Question: 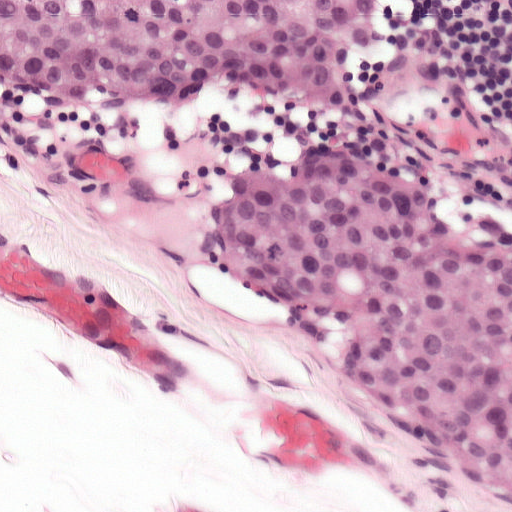
Which magnification is this H&E lymph node field most likely shown at?

Choices:
 (A) about 40×
 (B) about 2.5×
 (C) about 10×
 (D) about 5×
 (E) about 20×

Answer: (E) about 20×
A 0.25-mm field of an H&E-stained sentinel lymph node from a breast-cancer patient (whole-slide image), shown at about 20×.
Two metastatic tumour regions, each outlined as a closed clockwise path in crop pixels (x, y), largest first: region 1: (350, 142), (511, 213), (511, 503), (390, 441), (281, 319), (236, 296), (204, 257), (202, 206), (239, 172); region 2: (0, 0), (376, 0), (346, 89), (306, 118), (254, 133), (150, 112), (0, 96).
Tumour covers about 40% of the frame.
Question: 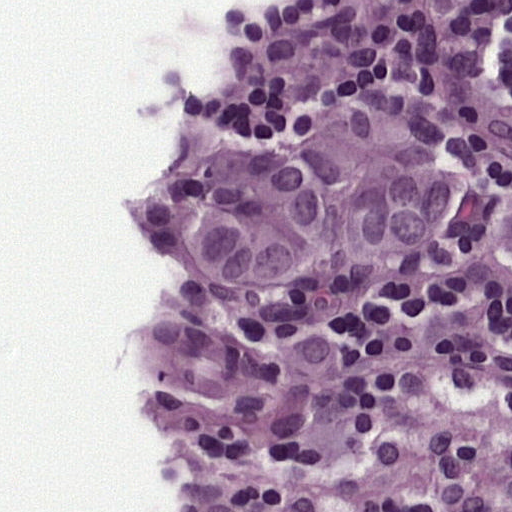
Which magnification is this H&E lymph node field most likely shown at?

Choices:
 (A) about 20×
 (B) about 40×
 (C) about 2.5×
 (D) about 10×
 (E) about 5×

Answer: (B) about 40×
A 0.12-mm field of an H&E-stained sentinel lymph node from a breast-cancer patient (whole-slide image), shown at about 40×.
Tumour region outline (a closed clockwise path, crop pixels): (359, 92), (403, 96), (450, 128), (468, 174), (447, 225), (381, 261), (320, 254), (280, 285), (219, 287), (185, 243), (186, 180), (241, 151), (325, 130).
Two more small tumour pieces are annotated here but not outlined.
The annotated tumour makes up about 15% of the crop.
Question: 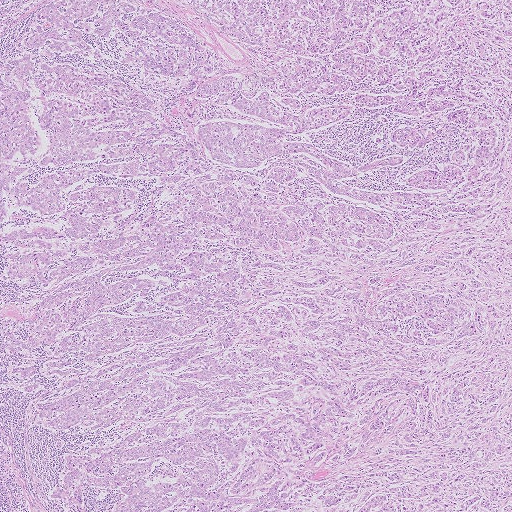
Which magnification is this H&E lymph node field most likely shown at?

Choices:
 (A) about 2.5×
 (B) about 20×
 (C) about 5×
 (D) about 40×
 (E) about 10×

Answer: (A) about 2.5×
This is a crop of a whole-slide image: an H&E-stained breast-cancer sentinel lymph node section at roughly 2.5× magnification (the crop spans about 2.0 mm).
One metastatic tumour region; its boundary, reduced to 22 corners and listed clockwise: (122, 0), (171, 14), (222, 70), (266, 72), (184, 0), (511, 0), (511, 511), (70, 511), (45, 497), (54, 440), (70, 452), (135, 429), (50, 426), (10, 371), (29, 360), (0, 351), (2, 329), (28, 331), (54, 291), (3, 277), (0, 71), (44, 5).
About 95% of this field is tumour.
Question: 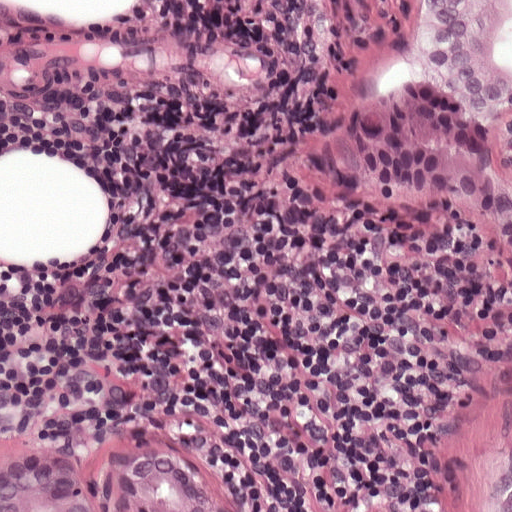
Which magnification is this H&E lymph node field most likely shown at?

Choices:
 (A) about 40×
 (B) about 20×
 (C) about 10×
 (D) about 5×
 (E) about 2.5×

Answer: (B) about 20×
H&E-stained section of a sentinel lymph node (breast cancer), from a whole-slide image, viewed at about 20×: the field is about 0.25 mm across.
Outlines of three tumour regions, largest first (closed clockwise paths, crop pixels): region 1: (421, 0), (511, 0), (511, 303), (495, 248), (434, 232), (342, 154); region 2: (14, 414), (134, 422), (267, 511), (0, 511), (0, 417); region 3: (511, 358), (511, 511), (425, 511), (458, 409).
About 20% of the image area is annotated as tumour.